H&E-stained section of a sentinel lymph node (breast cancer), from a whole-slide image, viewed at about 40×: the field is about 0.12 mm across.
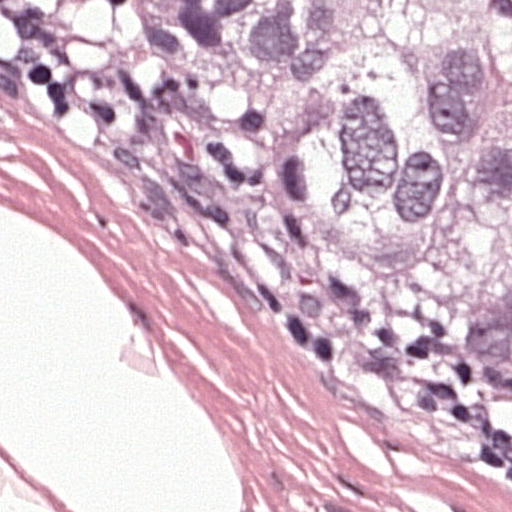
The outlined metastatic tumour's edge, as a closed clockwise path of 6 points: (77, 0), (511, 0), (511, 366), (331, 284), (209, 207), (104, 112).
About 40% of this field is tumour.